Image:
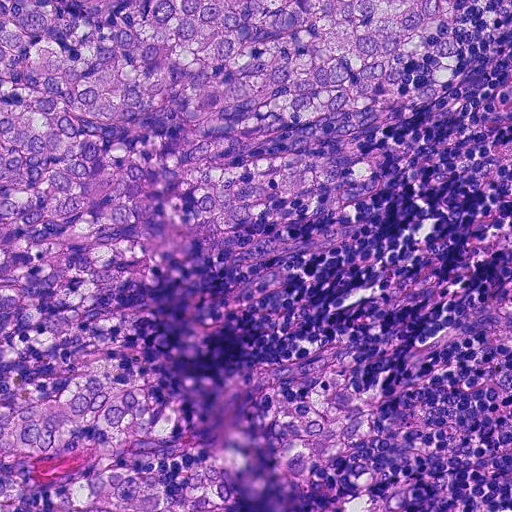
H&E-stained section of a sentinel lymph node (breast cancer), from a whole-slide image, viewed at about 20×: the field is about 0.23 mm across.
Question:
Where is the metastatic tumour in this field?
Answer:
Metastatic tumour outline, simplified to 24 points and listed clockwise in crop pixels (x, y): (0, 0), (457, 0), (455, 65), (434, 97), (316, 125), (277, 123), (220, 160), (332, 160), (338, 177), (238, 227), (172, 246), (12, 367), (58, 372), (121, 353), (156, 375), (200, 382), (326, 346), (346, 358), (369, 398), (369, 440), (292, 482), (250, 471), (235, 510), (0, 511).
Tumour covers about 55% of the frame.

Image:
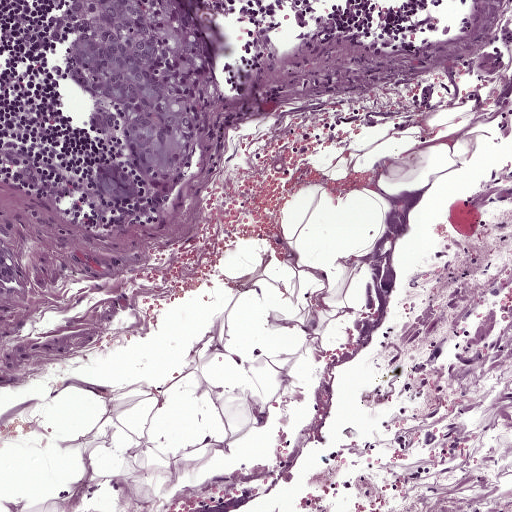
A 0.5-mm field of an H&E-stained sentinel lymph node from a breast-cancer patient (whole-slide image), shown at about 10×.
Question:
Where is the metastatic tumour in this field?
Answer:
Outlines of three tumour regions, largest first (closed clockwise paths, crop pixels): region 1: (65, 0), (226, 0), (220, 20), (224, 62), (209, 78), (203, 149), (179, 193), (158, 196), (130, 170), (119, 140), (94, 136), (78, 88), (59, 80), (57, 33), (68, 12); region 2: (0, 234), (21, 245), (29, 268), (25, 290), (2, 291), (0, 289); region 3: (108, 161), (122, 168), (135, 186), (133, 199), (116, 200), (98, 194), (94, 181), (95, 167).
About 10% of the image area is annotated as tumour.

Image:
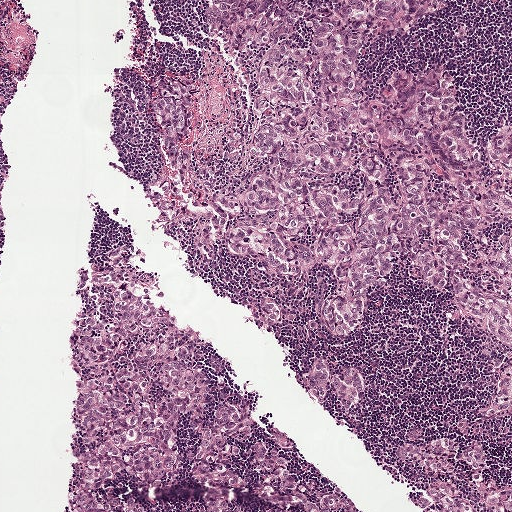
A 1-mm field of an H&E-stained sentinel lymph node from a breast-cancer patient (whole-slide image), shown at about 5×.
Question:
Where is the metastatic tumour in this field?
Answer:
Boundaries of six metastatic tumour regions, simplified and listed clockwise, largest first: region 1: (445, 0), (367, 45), (356, 84), (376, 95), (418, 72), (444, 72), (454, 130), (511, 128), (511, 344), (404, 268), (375, 284), (359, 329), (341, 330), (330, 270), (285, 275), (226, 247), (242, 195), (258, 183), (247, 147), (256, 104), (216, 34), (210, 1); region 2: (116, 247), (160, 277), (132, 294), (216, 353), (217, 380), (290, 436), (305, 483), (355, 511), (276, 511), (238, 448), (248, 490), (236, 511), (207, 511), (183, 412), (177, 464), (144, 490), (142, 511), (71, 511), (71, 339), (96, 290), (94, 253); region 3: (165, 76), (197, 87), (189, 129), (181, 147), (212, 148), (217, 156), (209, 196), (223, 199), (228, 211), (228, 221), (216, 233), (215, 260), (203, 254), (194, 220), (183, 218), (163, 226), (150, 204), (152, 187), (165, 179), (171, 169), (149, 105), (156, 78); region 4: (450, 422), (464, 422), (467, 430), (481, 440), (485, 447), (489, 478), (511, 488), (511, 511), (435, 511), (440, 490), (438, 476), (423, 466), (408, 463), (399, 449), (399, 442), (413, 431); region 5: (511, 374), (511, 444), (504, 436), (495, 424), (494, 420), (494, 402), (499, 390); region 6: (0, 7), (6, 7), (8, 10), (8, 18), (7, 21), (0, 25).
About 45% of the image area is annotated as tumour.

Image:
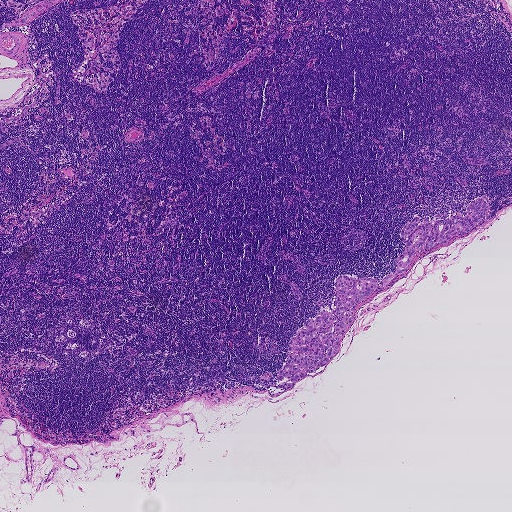
This is a crop of a whole-slide image: an H&E-stained breast-cancer sentinel lymph node section at roughly 2.5× magnification (the crop spans about 1.9 mm).
Question:
Where is the metastatic tumour in this field?
Answer:
The outlined metastatic tumour's edge, as a closed clockwise path of 37 points: (489, 196), (487, 222), (445, 244), (416, 253), (386, 287), (356, 305), (332, 358), (315, 374), (308, 372), (286, 389), (277, 387), (275, 379), (291, 352), (289, 340), (319, 310), (331, 306), (334, 278), (351, 274), (358, 278), (371, 276), (378, 282), (396, 270), (394, 260), (404, 251), (400, 231), (409, 220), (416, 216), (423, 221), (429, 215), (435, 220), (438, 213), (443, 219), (459, 213), (462, 217), (472, 213), (466, 208), (476, 197).
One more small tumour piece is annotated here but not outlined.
Tumour covers about 5% of the frame.